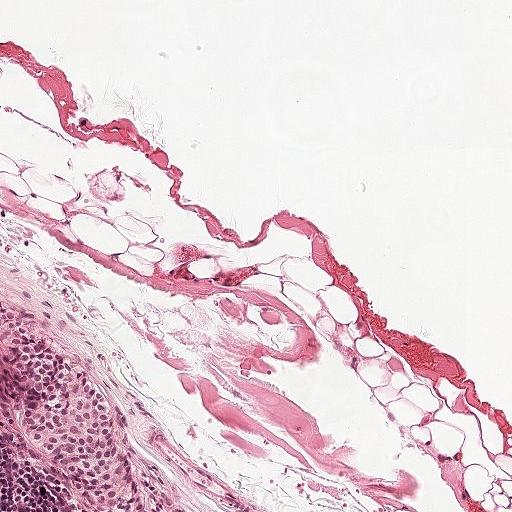
Lymph node section stained with H&E, from a whole-slide image of a breast-cancer sentinel node. Magnification about 10×, about 0.5 mm across the frame.
Question: Is any metastatic breast cancer visible in this crop?
Answer: Yes.
Metastatic tumour outline, simplified to 13 points and listed clockwise in crop pixels (x, y): (0, 301), (17, 310), (32, 331), (80, 368), (108, 399), (127, 456), (139, 473), (143, 511), (84, 511), (54, 464), (34, 450), (22, 398), (0, 351).
About 5% of this field is tumour.